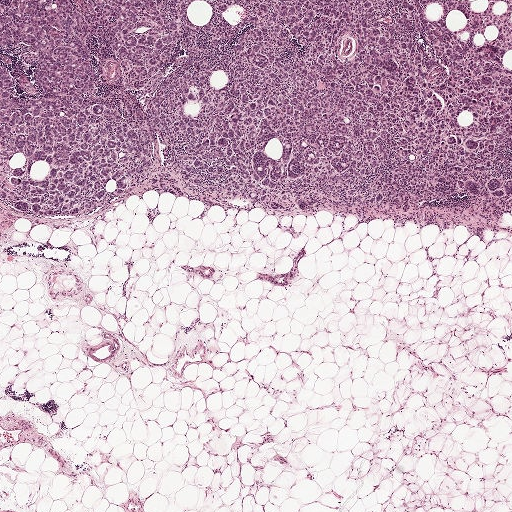
This is a crop of a whole-slide image: an H&E-stained breast-cancer sentinel lymph node section at roughly 2.5× magnification (the crop spans about 2.0 mm).
Tumour region outline (a closed clockwise path, crop pixels): (10, 0), (468, 0), (482, 13), (486, 0), (511, 0), (506, 202), (272, 211), (181, 182), (154, 134), (152, 172), (98, 210), (34, 218), (0, 199), (0, 66), (12, 94), (39, 92), (28, 45), (0, 48), (0, 4).
Tumour covers about 35% of the frame.